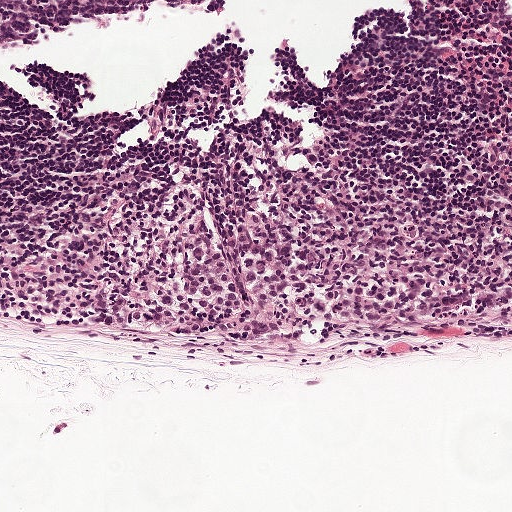
A 0.5-mm field of an H&E-stained sentinel lymph node from a breast-cancer patient (whole-slide image), shown at about 10×.
The outlined metastatic tumour's edge, as a closed clockwise path of 12 points: (164, 177), (223, 180), (266, 206), (358, 192), (440, 220), (497, 303), (497, 321), (479, 337), (421, 350), (158, 340), (1, 314), (0, 226).
Tumour covers about 25% of the frame.